Question: 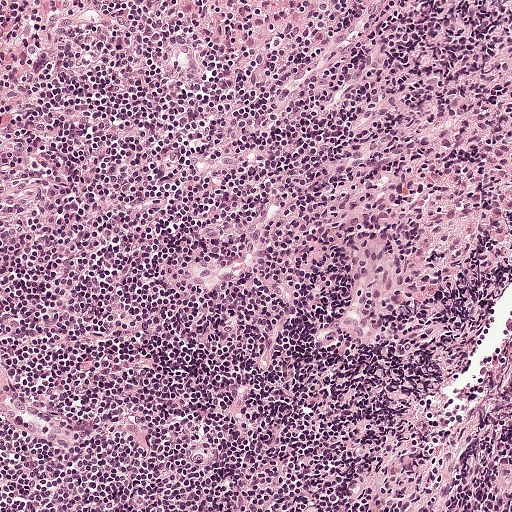
Lymph node section stained with H&E, from a whole-slide image of a breast-cancer sentinel node. Magnification about 10×, about 0.5 mm across the frame.
Roughly what share of this field is metastatic tumour?

Choices:
 (A) none: no tumour is outlined
 (B) about 10% to 20%
 (C) about 25% to 45%
 (D) about 50% or more
 (E) about 5% or less

Answer: (A) none: no tumour is outlined
No metastatic tumour is outlined in this field.